Question: 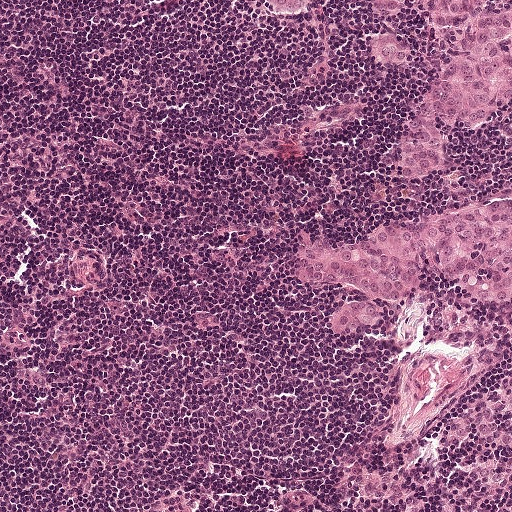
A 0.5-mm field of an H&E-stained sentinel lymph node from a breast-cancer patient (whole-slide image), shown at about 10×.
About how much of this crop is taken up by metastatic carcinoma?

Choices:
 (A) about 25% to 45%
 (B) about 10% to 20%
 (C) about 50% or more
 (D) about 5% or less
 (E) none: no tumour is outlined

Answer: (B) about 10% to 20%
Three metastatic tumour regions, each outlined as a closed clockwise path in crop pixels (x, y), largest first: region 1: (511, 186), (510, 300), (494, 304), (476, 300), (420, 270), (414, 278), (417, 290), (381, 299), (383, 314), (374, 328), (347, 338), (325, 334), (329, 314), (369, 301), (352, 289), (310, 286), (295, 279), (298, 236), (347, 244), (394, 222), (447, 220); region 2: (368, 0), (511, 0), (511, 105), (450, 135), (436, 166), (421, 179), (401, 180), (390, 174), (386, 150), (420, 78), (439, 64), (440, 56), (422, 21), (401, 17), (394, 32), (410, 46), (409, 58), (372, 63), (365, 40), (377, 22); region 3: (259, 0), (308, 0), (308, 6), (293, 12), (266, 10), (262, 6).
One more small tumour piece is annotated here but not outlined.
About 15% of the field is tumour.